Question: 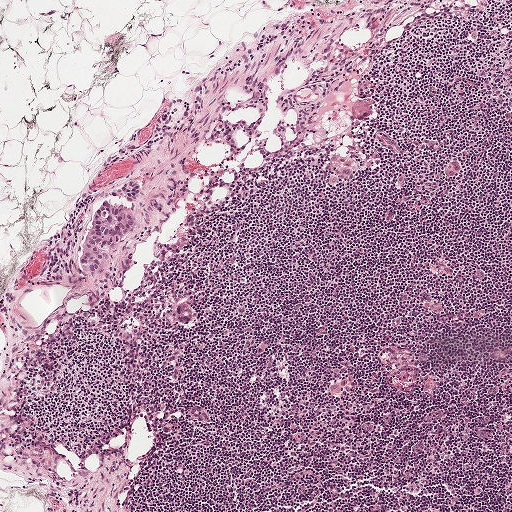
A 1-mm field of an H&E-stained sentinel lymph node from a breast-cancer patient (whole-slide image), shown at about 5×.
About how much of this crop is taken up by metastatic carcinoma?

Choices:
 (A) about 25% to 45%
 (B) about 5% or less
 (C) about 50% or more
 (D) none: no tumour is outlined
 (E) about 10% to 20%

Answer: (B) about 5% or less
Under 5% of the field is tumour.
Metastatic tumour outline, simplified to 14 points and listed clockwise in crop pixels (x, y): (138, 177), (142, 179), (139, 201), (141, 220), (136, 232), (116, 249), (106, 269), (98, 270), (96, 274), (82, 273), (80, 265), (84, 240), (100, 198), (126, 180).